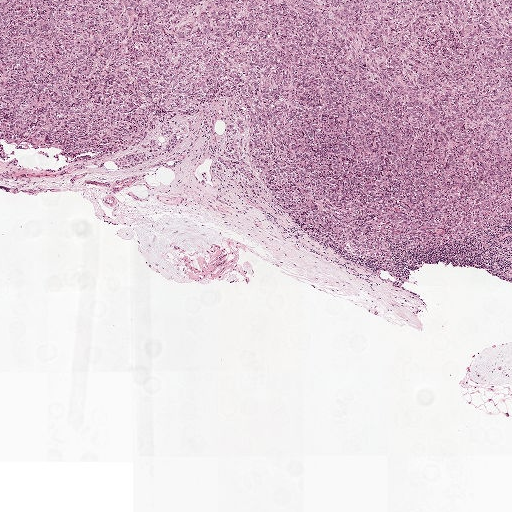
Lymph node section stained with H&E, from a whole-slide image of a breast-cancer sentinel node. Magnification about 2.5×, about 2.0 mm across the frame.
The outlined metastatic tumour's edge, as a closed clockwise path of 10 points: (0, 0), (511, 0), (505, 247), (360, 272), (319, 251), (265, 193), (225, 176), (209, 150), (125, 183), (0, 176).
The annotated tumour makes up about 40% of the crop.